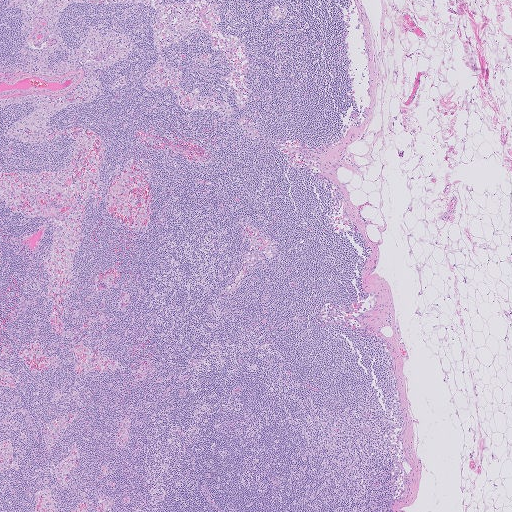
Lymph node section stained with H&E, from a whole-slide image of a breast-cancer sentinel node. Magnification about 2.5×, about 2.0 mm across the frame.